This is a crop of a whole-slide image: an H&E-stained breast-cancer sentinel lymph node section at roughly 40× magnification (the crop spans about 0.12 mm).
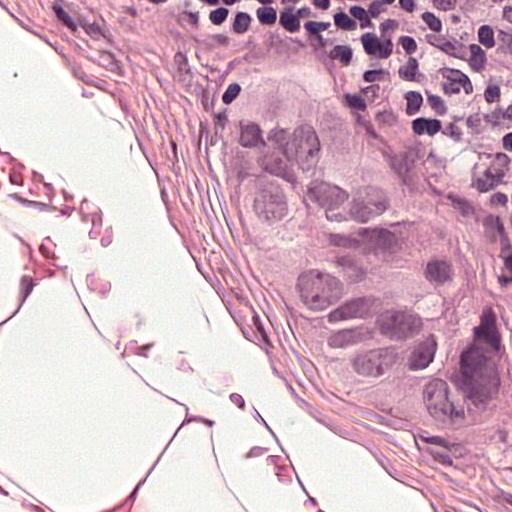
Metastatic tumour is annotated in this field.
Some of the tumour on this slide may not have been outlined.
Tumour region outline (a closed clockwise path, crop pixels): (284, 30), (352, 52), (487, 227), (511, 277), (511, 393), (487, 439), (443, 445), (402, 433), (265, 339), (243, 246), (199, 171), (212, 80).
About 30% of the image area is annotated as tumour.